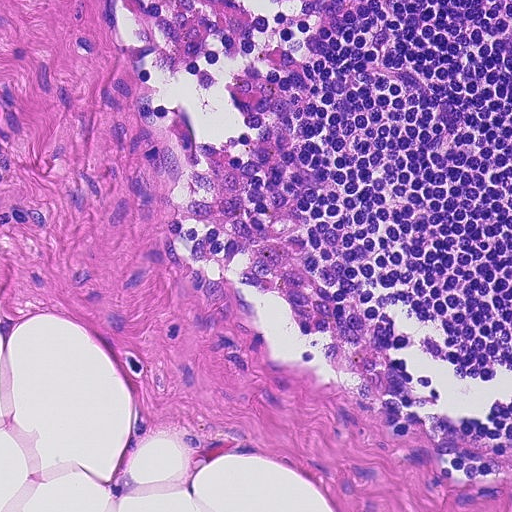
Lymph node section stained with H&E, from a whole-slide image of a breast-cancer sentinel node. Magnification about 20×, about 0.23 mm across the frame.
Question: Is there metastatic carcinoma in this field?
Answer: No. No metastatic tumour is outlined in this field.